This is a crop of a whole-slide image: an H&E-stained breast-cancer sentinel lymph node section at roughly 2.5× magnification (the crop spans about 2.0 mm).
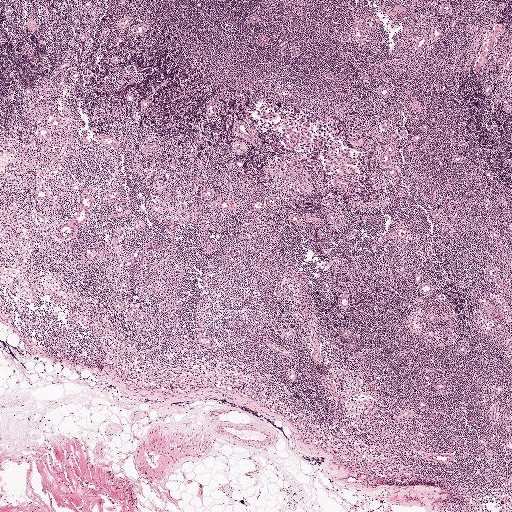
Boundaries of two metastatic tumour regions, simplified and listed clockwise, largest first: region 1: (262, 104), (281, 105), (289, 111), (322, 117), (337, 125), (343, 132), (340, 141), (367, 159), (369, 173), (367, 178), (362, 180), (359, 171), (351, 180), (337, 178), (327, 168), (323, 154), (317, 157), (304, 149), (294, 152), (284, 146), (281, 132), (264, 127), (257, 117), (255, 112); region 2: (292, 158), (314, 161), (319, 164), (318, 170), (315, 172), (306, 168), (288, 169), (287, 164).
Under 5% of this field is tumour.